Image:
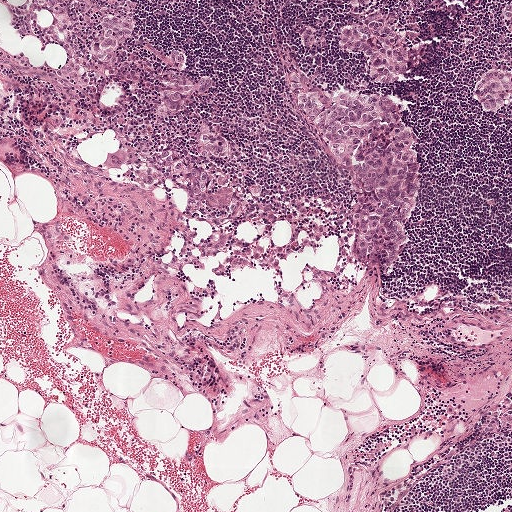
A 1-mm field of an H&E-stained sentinel lymph node from a breast-cancer patient (whole-slide image), shown at about 5×.
Question:
Does this lymph node field contain metastatic tumour?
Answer:
Yes.
The eight largest tumour regions' boundaries, simplified and listed clockwise, largest first: region 1: (301, 70), (306, 86), (320, 93), (384, 91), (394, 93), (402, 103), (402, 117), (414, 134), (420, 174), (417, 198), (406, 220), (408, 242), (387, 265), (378, 260), (363, 263), (358, 257), (350, 169), (330, 154), (298, 110), (286, 83), (287, 71); region 2: (374, 13), (383, 14), (388, 23), (401, 32), (408, 49), (408, 63), (404, 74), (391, 84), (374, 80), (362, 54), (343, 49), (338, 42), (338, 32), (344, 26), (361, 22); region 3: (178, 48), (185, 53), (183, 71), (186, 76), (194, 80), (202, 74), (206, 74), (210, 76), (212, 84), (206, 90), (187, 93), (180, 109), (162, 113), (157, 101), (162, 88), (170, 85), (160, 78), (159, 74), (163, 69), (170, 69), (166, 60), (168, 52), (170, 49); region 4: (167, 148), (187, 164), (198, 166), (209, 171), (210, 177), (206, 187), (198, 192), (190, 192), (182, 179), (176, 173), (145, 184), (144, 173), (147, 162), (140, 156), (140, 151), (150, 152); region 5: (91, 0), (129, 0), (133, 4), (134, 31), (130, 35), (121, 38), (119, 47), (110, 50), (107, 57), (102, 59), (97, 59), (93, 51), (101, 32), (106, 6), (100, 2); region 6: (492, 69), (511, 71), (511, 74), (511, 94), (505, 100), (502, 107), (496, 110), (490, 110), (479, 105), (473, 93), (482, 76); region 7: (73, 56), (82, 59), (88, 74), (88, 89), (78, 87), (55, 72); region 8: (205, 131), (218, 133), (226, 138), (228, 145), (228, 153), (227, 157), (217, 156), (212, 153), (209, 153), (207, 156), (201, 154), (201, 150), (208, 147), (206, 143), (199, 141), (199, 136), (200, 132).
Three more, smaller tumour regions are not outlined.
About 10% of the image area is annotated as tumour.